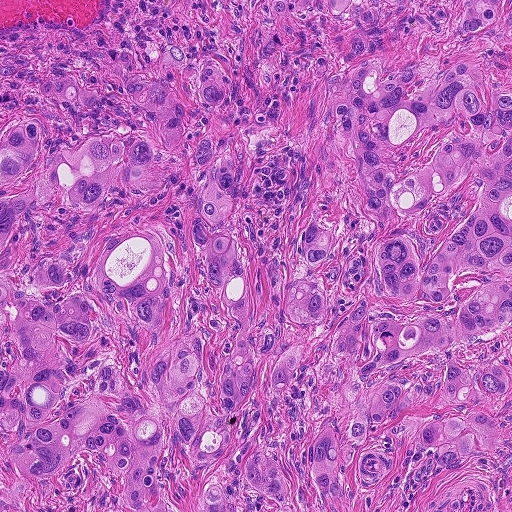
H&E-stained section of a sentinel lymph node (breast cancer), from a whole-slide image, viewed at about 10×: the field is about 0.46 mm across.
Metastatic tumour is annotated in this field.
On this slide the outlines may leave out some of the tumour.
Tumour region outline (a closed clockwise path, crop pixels): (511, 0), (511, 511), (0, 511), (0, 131), (38, 117), (47, 158), (150, 143), (126, 98), (76, 107), (47, 78), (161, 79), (165, 43), (217, 60), (256, 324), (312, 220), (337, 233), (327, 332), (364, 289), (383, 228), (330, 104), (357, 8), (267, 6).
The annotated tumour makes up about 80% of the crop.